A 1-mm field of an H&E-stained sentinel lymph node from a breast-cancer patient (whole-slide image), shown at about 5×.
Image:
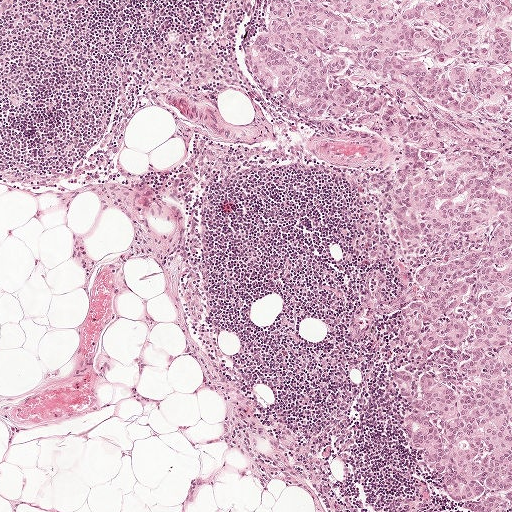
Question:
Is any metastatic breast cancer visible in this crop?
Answer:
Yes.
Metastatic tumour outline, simplified to 24 points and listed clockwise in crop pixels (x, y): (273, 0), (511, 0), (509, 511), (455, 507), (410, 451), (415, 413), (393, 382), (410, 363), (402, 312), (378, 317), (363, 342), (348, 335), (369, 299), (365, 276), (382, 275), (383, 302), (400, 289), (400, 235), (370, 185), (396, 171), (399, 148), (310, 125), (252, 82), (245, 60).
The annotated tumour makes up about 30% of the crop.